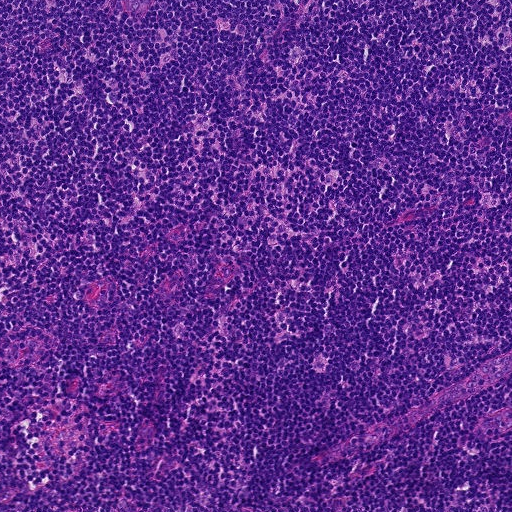
H&E-stained section of a sentinel lymph node (breast cancer), from a whole-slide image, viewed at about 10×: the field is about 0.46 mm across.